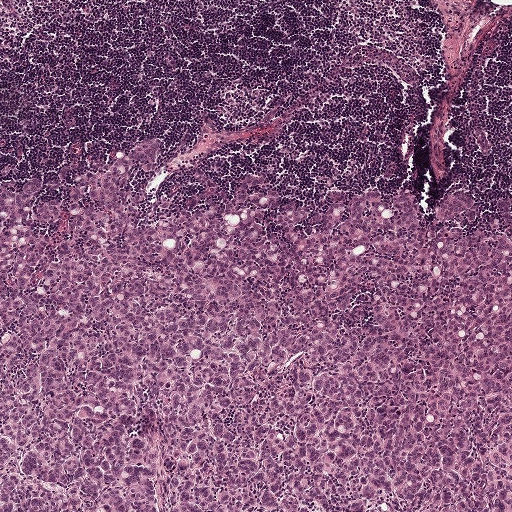
A 1-mm field of an H&E-stained sentinel lymph node from a breast-cancer patient (whole-slide image), shown at about 5×.
Metastatic tumour outline, simplified to 24 points and listed clockwise in crop pixels (x, y): (149, 136), (168, 146), (153, 181), (162, 198), (192, 188), (200, 167), (223, 191), (253, 170), (323, 207), (334, 191), (385, 190), (406, 192), (427, 213), (447, 194), (469, 192), (511, 213), (511, 511), (326, 511), (320, 503), (313, 511), (0, 511), (0, 189), (38, 179), (64, 191).
The annotated tumour makes up about 65% of the crop.